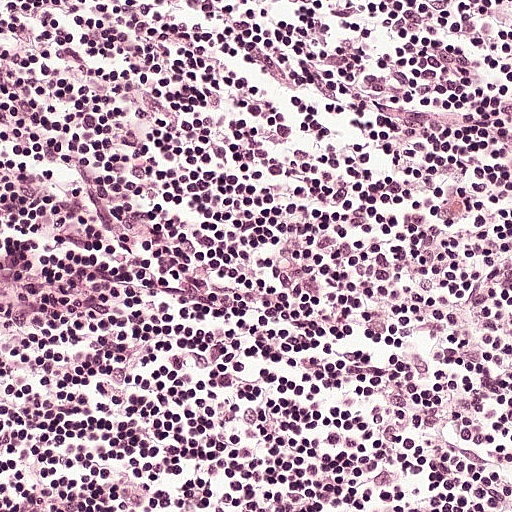
Lymph node section stained with H&E, from a whole-slide image of a breast-cancer sentinel node. Magnification about 20×, about 0.25 mm across the frame.